Question: 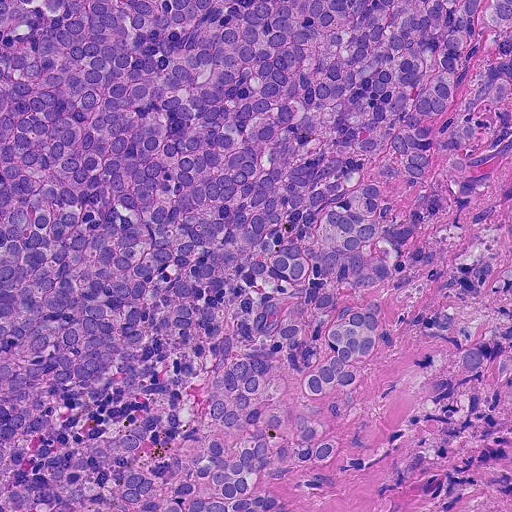
A 0.23-mm field of an H&E-stained sentinel lymph node from a breast-cancer patient (whole-slide image), shown at about 20×.
About how much of this crop is taken up by metastatic carcinoma?

Choices:
 (A) about 50% or more
 (B) about 10% to 20%
 (C) about 5% or less
 (D) about 25% to 45%
 (E) none: no tumour is outlined

Answer: (A) about 50% or more
About 90% of the field is tumour.
Metastatic tumour outline, simplified to 9 points and listed clockwise in crop pixels (x, y): (0, 0), (511, 0), (511, 374), (468, 374), (408, 328), (374, 370), (352, 448), (306, 511), (0, 511).